H&E-stained section of a sentinel lymph node (breast cancer), from a whole-slide image, viewed at about 2.5×: the field is about 2.0 mm across.
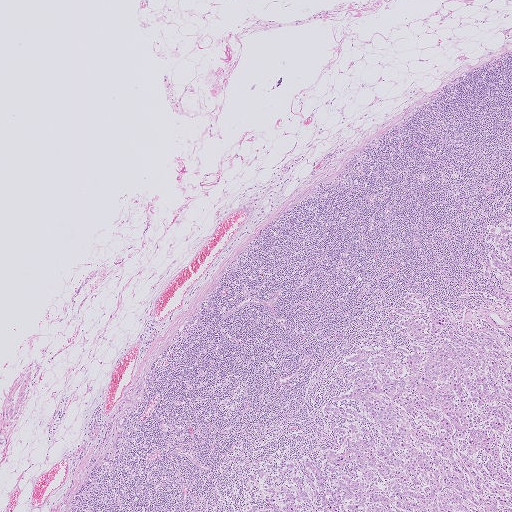
Outlines of two tumour regions, largest first (closed clockwise paths, crop pixels): region 1: (415, 291), (463, 331), (511, 322), (511, 511), (243, 511), (243, 480), (257, 467), (304, 457), (324, 466), (327, 452), (342, 448), (322, 406), (347, 387), (334, 368), (367, 339), (406, 344), (393, 328), (401, 315), (391, 312), (404, 293); region 2: (511, 204), (511, 308), (500, 296), (498, 291), (499, 280), (489, 266), (484, 243), (493, 223).
The annotated tumour makes up about 15% of the crop.